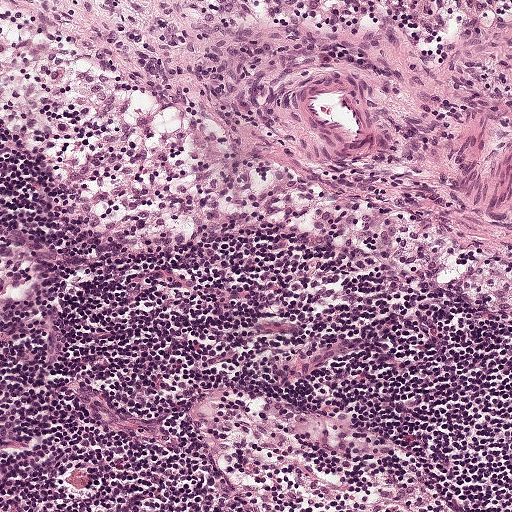
Lymph node section stained with H&E, from a whole-slide image of a breast-cancer sentinel node. Magnification about 10×, about 0.5 mm across the frame.